Lymph node section stained with H&E, from a whole-slide image of a breast-cancer sentinel node. Magnification about 20×, about 0.25 mm across the frame.
Image:
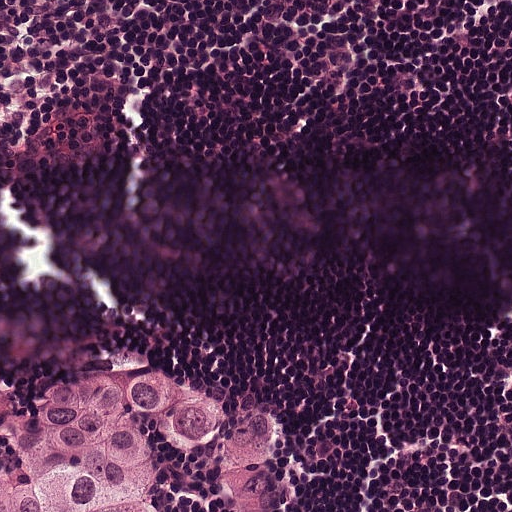
Question:
Where is the metastatic tumour in this field?
Answer:
The outlined metastatic tumour's edge, as a closed clockwise path of 16 points: (159, 349), (231, 368), (263, 387), (278, 456), (279, 511), (221, 511), (218, 458), (188, 454), (170, 430), (147, 418), (138, 438), (174, 511), (0, 511), (0, 364), (31, 376), (116, 350).
The annotated tumour makes up about 15% of the crop.